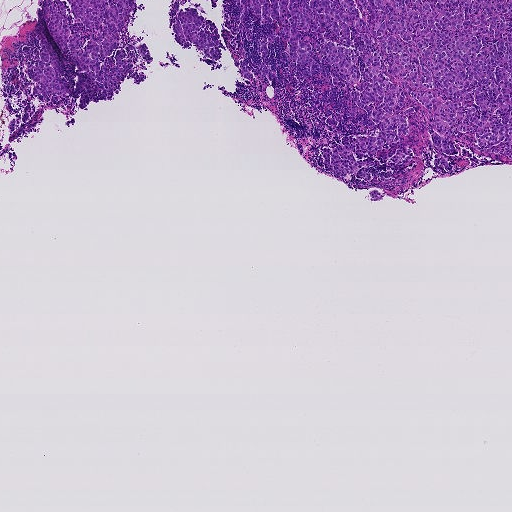
H&E-stained section of a sentinel lymph node (breast cancer), from a whole-slide image, viewed at about 2.5×: the field is about 1.9 mm across.
Outlines of three tumour regions, largest first (closed clockwise paths, crop pixels): region 1: (511, 0), (511, 161), (459, 133), (481, 164), (438, 175), (427, 131), (405, 175), (339, 181), (320, 150), (380, 132), (365, 111), (325, 123), (349, 111), (366, 77), (353, 32), (360, 78), (338, 72), (335, 92), (312, 47), (314, 75), (296, 80), (307, 62), (249, 6), (244, 61), (261, 64), (256, 39), (276, 35), (264, 63), (276, 81), (246, 79), (224, 24), (240, 2); region 2: (43, 0), (65, 4), (69, 30), (66, 0), (133, 0), (118, 48), (144, 42), (151, 63), (131, 50), (125, 59), (146, 77), (134, 85), (124, 78), (113, 99), (80, 110), (79, 95), (51, 105), (33, 97), (35, 115), (9, 132), (34, 85), (22, 45), (41, 50), (35, 29); region 3: (174, 0), (178, 3), (179, 8), (184, 10), (187, 6), (193, 7), (199, 16), (213, 22), (218, 31), (220, 58), (217, 60), (211, 59), (197, 50), (193, 43), (188, 41), (191, 45), (187, 49), (182, 47), (175, 38), (175, 22), (168, 29), (172, 5).
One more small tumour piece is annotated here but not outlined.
The annotated tumour makes up about 20% of the crop.